Question: 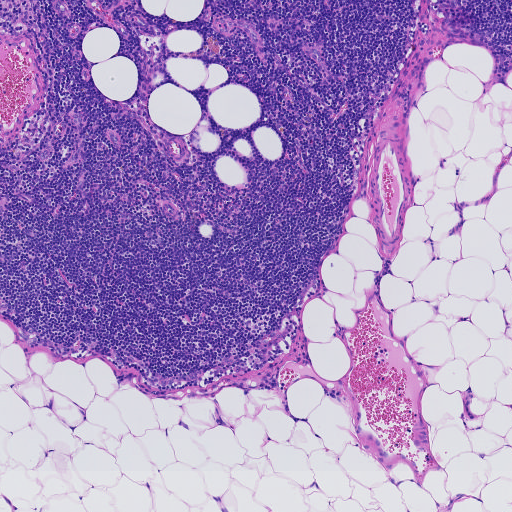
Which magnification is this H&E lymph node field most likely shown at?

Choices:
 (A) about 10×
 (B) about 5×
 (C) about 40×
 (D) about 20×
 (E) about 2.5×

Answer: (B) about 5×
This is a crop of a whole-slide image: an H&E-stained breast-cancer sentinel lymph node section at roughly 5× magnification (the crop spans about 0.93 mm).